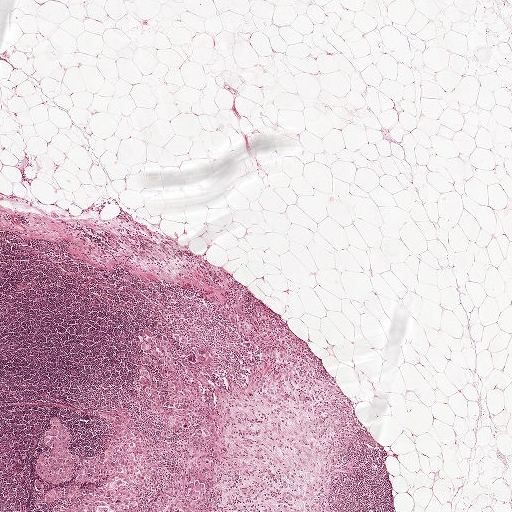
This is a crop of a whole-slide image: an H&E-stained breast-cancer sentinel lymph node section at roughly 2.5× magnification (the crop spans about 2.0 mm).
Tumour region outline (a closed clockwise path, crop pixels): (146, 324), (201, 332), (221, 347), (228, 364), (224, 480), (204, 511), (33, 508), (35, 460), (45, 450), (41, 432), (49, 415), (61, 417), (82, 452), (97, 453), (112, 435), (115, 410), (154, 430), (139, 377), (137, 333).
About 10% of this field is tumour.